H&E-stained section of a sentinel lymph node (breast cancer), from a whole-slide image, viewed at about 20×: the field is about 0.23 mm across.
Question: 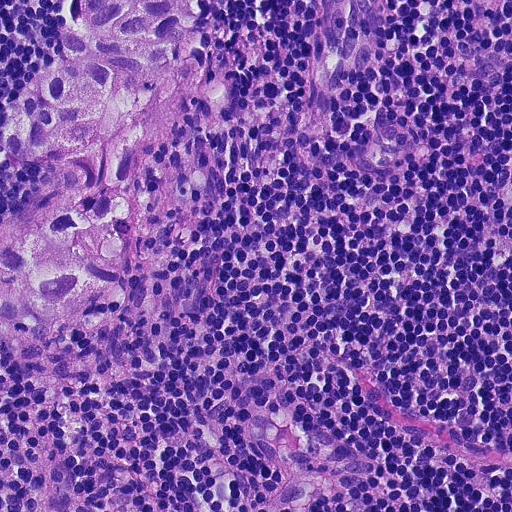
Roughly what share of this field is metastatic tumour?

Choices:
 (A) about 5% or less
 (B) about 10% to 20%
 (C) about 50% or more
 (D) about 25% to 45%
 (E) none: no tumour is outlined

Answer: (D) about 25% to 45%
About 30% of the field is tumour.
Outlines of two tumour regions, largest first (closed clockwise paths, crop pixels): region 1: (227, 0), (236, 59), (232, 115), (216, 138), (220, 193), (182, 265), (148, 368), (68, 389), (0, 353), (0, 221), (50, 164), (4, 160), (0, 114), (62, 50), (50, 8); region 2: (319, 0), (385, 0), (382, 34), (372, 59), (352, 72), (346, 95), (323, 111), (308, 92).